Question: 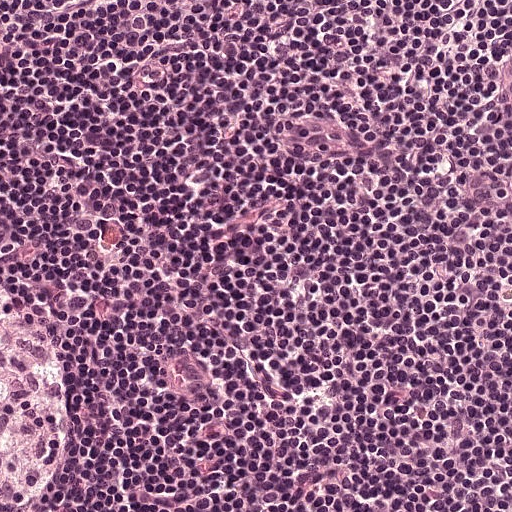
Which magnification is this H&E lymph node field most likely shown at?

Choices:
 (A) about 40×
 (B) about 10×
 (C) about 20×
 (D) about 2.5×
 (E) about 5×

Answer: (C) about 20×
H&E-stained section of a sentinel lymph node (breast cancer), from a whole-slide image, viewed at about 20×: the field is about 0.25 mm across.